Question: 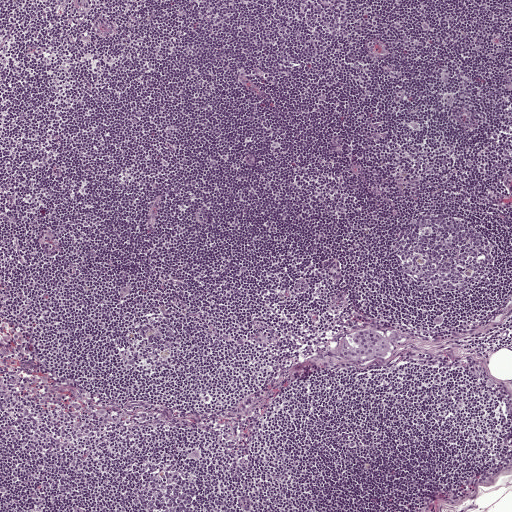
Which magnification is this H&E lymph node field most likely shown at?

Choices:
 (A) about 2.5×
 (B) about 40×
 (C) about 10×
 (D) about 5×
 (E) about 20×

Answer: (D) about 5×
A 1-mm field of an H&E-stained sentinel lymph node from a breast-cancer patient (whole-slide image), shown at about 5×.
One metastatic tumour region; its boundary, reduced to 12 corners and listed clockwise: (362, 330), (381, 332), (396, 330), (410, 335), (411, 339), (390, 353), (387, 359), (372, 360), (359, 366), (326, 355), (326, 352), (345, 336).
Tumour covers under 5% of the frame.